This is a crop of a whole-slide image: an H&E-stained breast-cancer sentinel lymph node section at roughly 20× magnification (the crop spans about 0.23 mm).
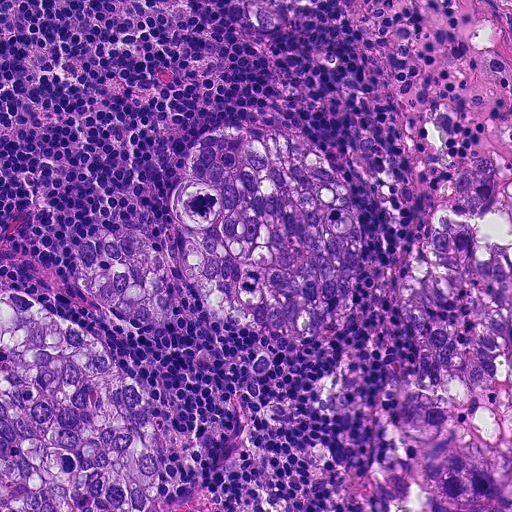
Two metastatic tumour regions, each outlined as a closed clockwise path in crop pixels (x, y), largest first: region 1: (271, 119), (342, 171), (356, 200), (359, 262), (352, 321), (298, 343), (239, 332), (177, 277), (175, 306), (152, 324), (123, 320), (80, 278), (78, 250), (98, 228), (156, 237), (172, 258), (180, 224), (166, 197), (186, 174), (190, 145), (212, 125); region 2: (0, 289), (94, 335), (139, 376), (155, 405), (170, 466), (144, 511), (0, 511).
About 25% of this field is tumour.